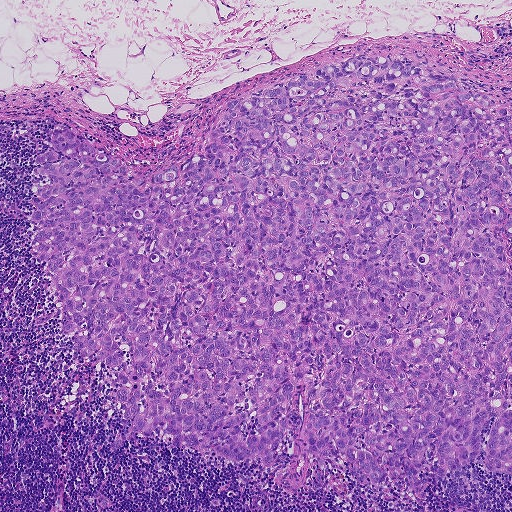
This is a crop of a whole-slide image: an H&E-stained breast-cancer sentinel lymph node section at roughly 5× magnification (the crop spans about 0.93 mm).
Tumour region outline (a closed clockwise path, crop pixels): (355, 56), (406, 58), (508, 106), (511, 476), (481, 458), (424, 471), (427, 498), (339, 460), (281, 488), (296, 448), (265, 468), (132, 434), (118, 377), (74, 354), (31, 240), (49, 131), (156, 172), (206, 145), (231, 102).
The annotated tumour makes up about 60% of the crop.